Question: 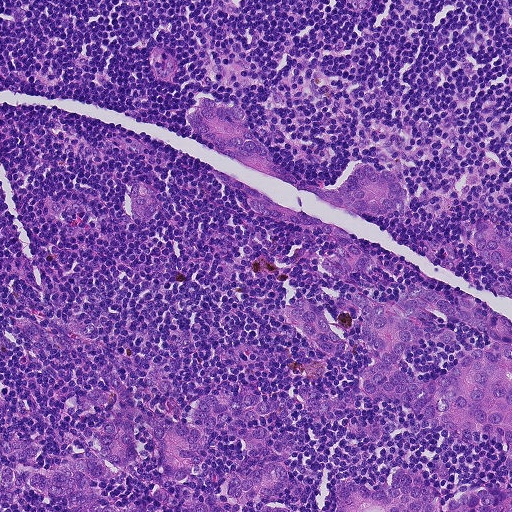
A 0.46-mm field of an H&E-stained sentinel lymph node from a breast-cancer patient (whole-slide image), shown at about 10×.
Roughly what share of this field is metastatic tumour?

Choices:
 (A) about 25% to 45%
 (B) about 10% to 20%
 (C) none: no tumour is outlined
 (D) about 5% or less
 (E) about 50% or more

Answer: (A) about 25% to 45%
About 25% of the field is tumour.
Outlines of four tumour regions, largest first (closed clockwise paths, crop pixels): region 1: (204, 94), (232, 100), (278, 160), (329, 189), (357, 162), (392, 173), (407, 208), (373, 255), (455, 305), (425, 244), (442, 235), (469, 284), (487, 290), (506, 273), (479, 264), (469, 228), (511, 232), (511, 468), (503, 440), (429, 428), (400, 402), (361, 392), (373, 361), (366, 347), (322, 354), (268, 313), (305, 298), (352, 340), (361, 330), (353, 292), (378, 303), (405, 292), (372, 269), (326, 276), (317, 265), (338, 244), (254, 214), (214, 173), (212, 147), (187, 112); region 2: (249, 386), (267, 393), (275, 410), (260, 423), (290, 447), (293, 484), (284, 508), (292, 511), (68, 511), (70, 499), (20, 486), (0, 492), (0, 467), (12, 463), (0, 456), (0, 441), (40, 444), (42, 474), (94, 450), (110, 417), (166, 422), (195, 396), (233, 398); region 3: (395, 464), (414, 471), (429, 484), (441, 498), (439, 511), (336, 511), (334, 498), (338, 483), (351, 480), (364, 486), (370, 492), (388, 482); region 4: (478, 486), (496, 490), (511, 490), (511, 511), (447, 511), (447, 508), (458, 492).